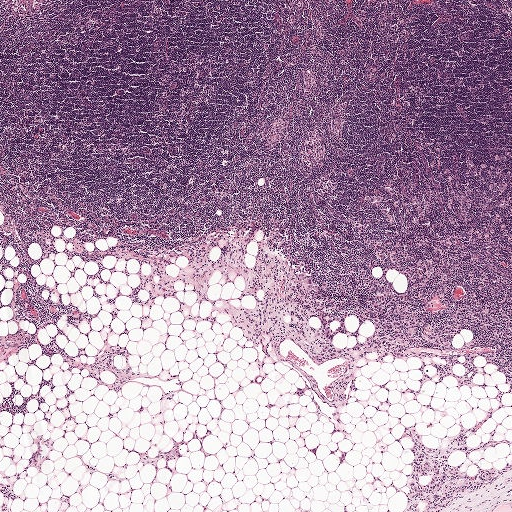
Lymph node section stained with H&E, from a whole-slide image of a breast-cancer sentinel node. Magnification about 2.5×, about 2.0 mm across the frame.
Outlines of six tumour regions, largest first (closed clockwise paths, crop pixels): region 1: (362, 219), (426, 262), (426, 308), (478, 296), (511, 336), (511, 469), (451, 510), (401, 511), (404, 428), (437, 447), (485, 417), (495, 390), (452, 378), (419, 388), (414, 356), (353, 355), (350, 314), (327, 345), (285, 244), (322, 288), (357, 293), (370, 280), (352, 229); region 2: (40, 435), (52, 438), (53, 450), (43, 449), (42, 461), (32, 464), (15, 476), (12, 489), (15, 496), (9, 500), (9, 511), (0, 511), (0, 472), (12, 475), (19, 467), (35, 446), (35, 442), (30, 438); region 3: (206, 426), (211, 429), (211, 433), (203, 443), (203, 446), (209, 453), (210, 455), (204, 454), (200, 449), (197, 438), (188, 443), (182, 444), (181, 445), (182, 458), (179, 459), (169, 458), (172, 467), (172, 472), (169, 472), (166, 469), (155, 471), (150, 466), (141, 466), (139, 456), (128, 452), (132, 449), (138, 449), (147, 456), (153, 456), (156, 453), (170, 449), (176, 443), (187, 440), (192, 436), (193, 429), (196, 436), (201, 433); region 4: (336, 448), (346, 450), (346, 452), (344, 460), (340, 463), (339, 463), (338, 460), (338, 455), (340, 452), (338, 451), (337, 451), (334, 454), (330, 454), (329, 453), (329, 451), (331, 449), (334, 449); region 5: (303, 385), (307, 387), (307, 389), (305, 392), (305, 395), (301, 395), (294, 393), (293, 392), (293, 388), (296, 387), (301, 386); region 6: (319, 442), (320, 442), (320, 444), (317, 452), (317, 457), (307, 449), (311, 447).
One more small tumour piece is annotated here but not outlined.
About 10% of the image area is annotated as tumour.